Question: 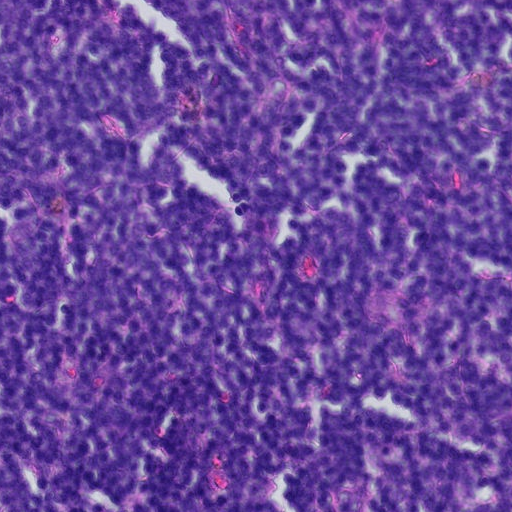
At roughly what magnification is this field shown?

Choices:
 (A) about 2.5×
 (B) about 40×
 (C) about 20×
 (D) about 10×
 (E) about 5×

Answer: (C) about 20×
H&E-stained section of a sentinel lymph node (breast cancer), from a whole-slide image, viewed at about 20×: the field is about 0.23 mm across.